A 0.46-mm field of an H&E-stained sentinel lymph node from a breast-cancer patient (whole-slide image), shown at about 10×.
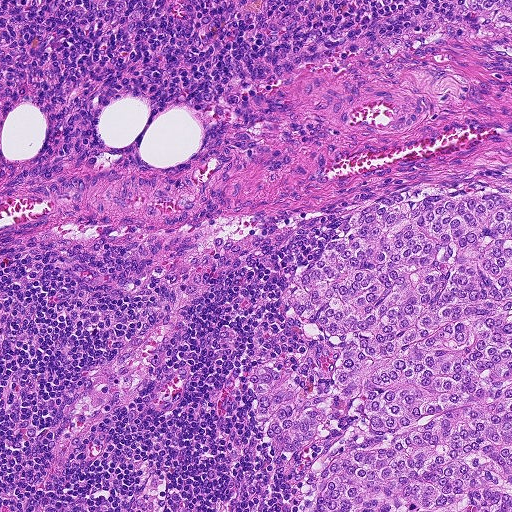
Question: Is there metastatic carcinoma in this field?
Answer: Yes.
Two metastatic tumour regions, each outlined as a closed clockwise path in crop pixels (x, y), largest first: region 1: (482, 188), (510, 198), (511, 511), (289, 511), (320, 442), (279, 452), (248, 374), (268, 362), (326, 392), (338, 386), (344, 348), (282, 306), (281, 291), (346, 216), (382, 194); region 2: (467, 0), (511, 0), (511, 29), (494, 23), (476, 13).
About 25% of this field is tumour.